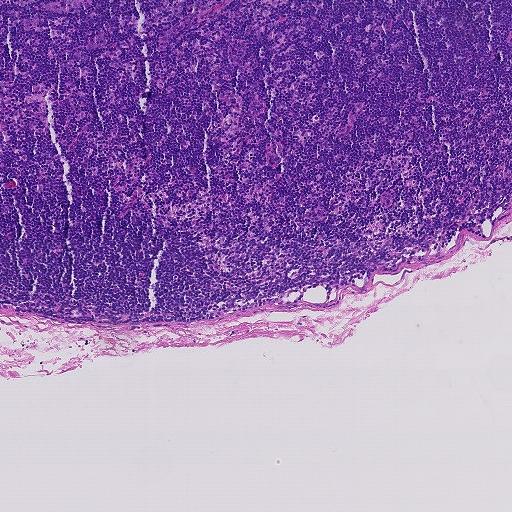
This is a crop of a whole-slide image: an H&E-stained breast-cancer sentinel lymph node section at roughly 5× magnification (the crop spans about 0.93 mm).